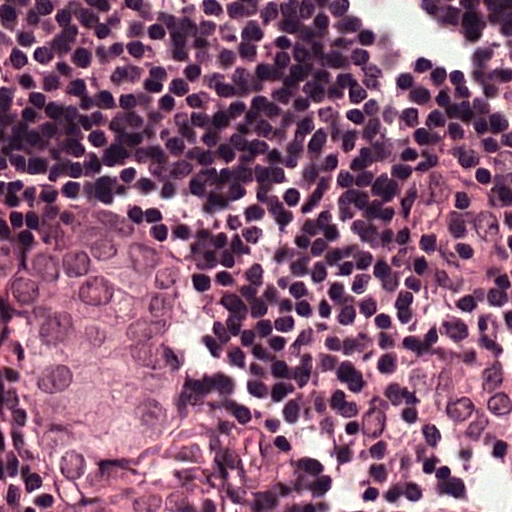
H&E-stained section of a sentinel lymph node (breast cancer), from a whole-slide image, viewed at about 40×: the field is about 0.12 mm across.
Metastatic tumour outline, simplified to 11 points and listed clockwise in crop pixels (x, y): (51, 194), (198, 232), (201, 294), (220, 329), (222, 398), (214, 426), (89, 506), (26, 482), (23, 376), (0, 335), (0, 213).
About 20% of this field is tumour.